Question: 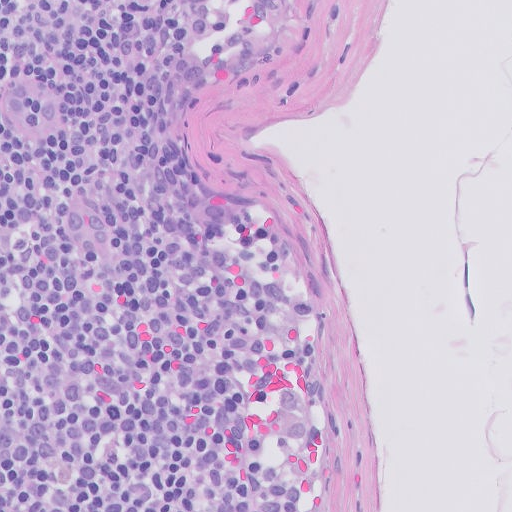
Which magnification is this H&E lymph node field most likely shown at?

Choices:
 (A) about 2.5×
 (B) about 10×
 (C) about 5×
 (D) about 20×
 (E) about 40×

Answer: (D) about 20×
A 0.26-mm field of an H&E-stained sentinel lymph node from a breast-cancer patient (whole-slide image), shown at about 20×.